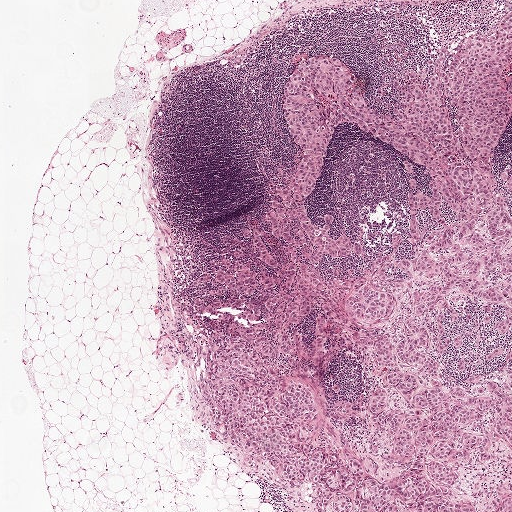
This is a crop of a whole-slide image: an H&E-stained breast-cancer sentinel lymph node section at roughly 2.5× magnification (the crop spans about 2.0 mm).
Question: Is any metastatic breast cancer visible in this crop?
Answer: Yes.
Tumour region outline (a closed clockwise path, crop pixels): (511, 13), (511, 511), (305, 511), (215, 440), (196, 359), (174, 337), (178, 288), (269, 211), (272, 184), (300, 158), (277, 100), (296, 61), (337, 55), (389, 111), (374, 86), (421, 66), (421, 50).
About 45% of this field is tumour.